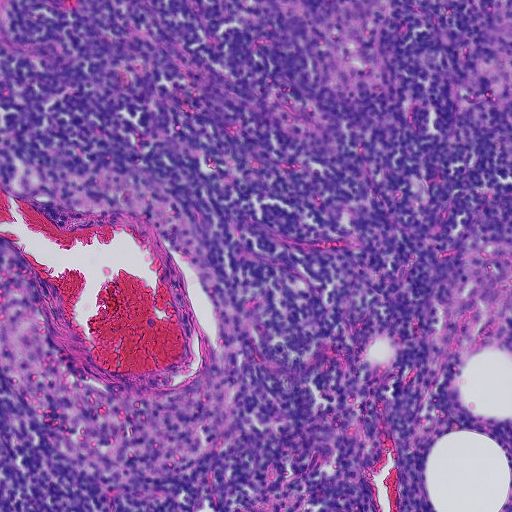
A 0.46-mm field of an H&E-stained sentinel lymph node from a breast-cancer patient (whole-slide image), shown at about 10×.